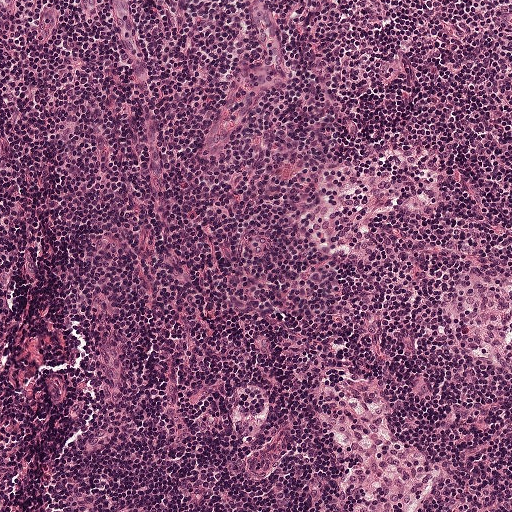
Lymph node section stained with H&E, from a whole-slide image of a breast-cancer sentinel node. Magnification about 10×, about 0.5 mm across the frame.
Question: Is there metastatic carcinoma in this field?
Answer: No, this field holds no outlined metastasis.